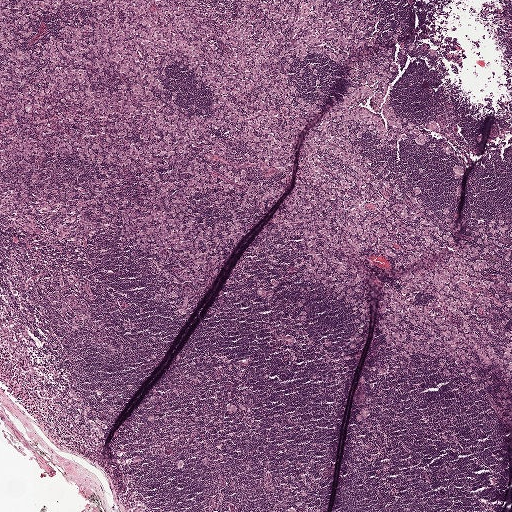
Lymph node section stained with H&E, from a whole-slide image of a breast-cancer sentinel node. Magnification about 2.5×, about 2.0 mm across the frame.
Question: Is there metastatic carcinoma in this field?
Answer: Yes.
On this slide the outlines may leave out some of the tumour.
Metastatic tumour outline, simplified to 22 points and listed clockwise in crop pixels (x, y): (0, 0), (376, 0), (392, 110), (433, 144), (354, 153), (438, 217), (511, 218), (511, 378), (379, 336), (385, 279), (465, 224), (392, 267), (365, 252), (383, 275), (347, 349), (348, 305), (260, 214), (186, 283), (118, 228), (60, 232), (66, 159), (0, 187).
The annotated tumour makes up about 40% of the crop.